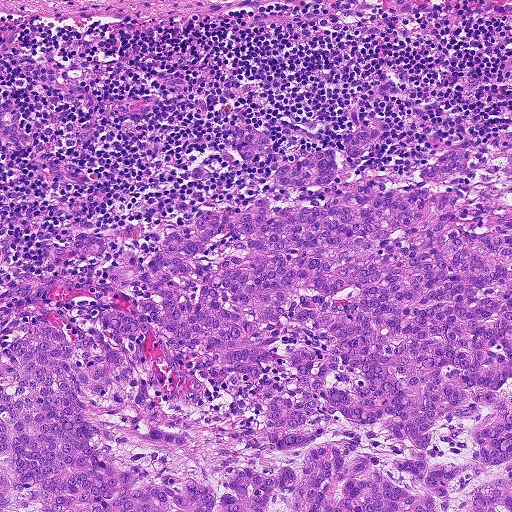
This is a crop of a whole-slide image: an H&E-stained breast-cancer sentinel lymph node section at roughly 10× magnification (the crop spans about 0.46 mm).
One metastatic tumour region; its boundary, reduced to 23 corners and listed clockwise: (390, 122), (346, 176), (364, 179), (497, 148), (468, 200), (505, 208), (511, 511), (0, 511), (0, 346), (34, 326), (74, 338), (139, 296), (134, 268), (74, 235), (140, 257), (201, 206), (324, 203), (321, 188), (267, 186), (270, 156), (238, 158), (233, 124), (285, 162).
About 60% of the image area is annotated as tumour.